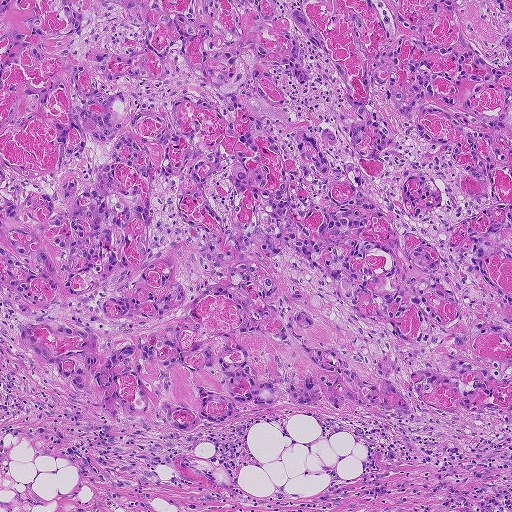
A 0.93-mm field of an H&E-stained sentinel lymph node from a breast-cancer patient (whole-slide image), shown at about 5×.
The outlined metastatic tumour's edge, as a closed clockwise path of 14 points: (0, 0), (511, 0), (509, 409), (237, 403), (225, 423), (192, 430), (121, 422), (98, 412), (94, 395), (71, 395), (32, 365), (19, 345), (33, 321), (2, 304).
About 80% of this field is tumour.